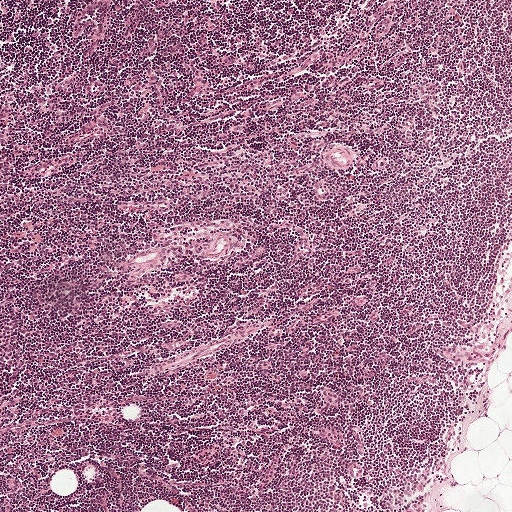
This is a crop of a whole-slide image: an H&E-stained breast-cancer sentinel lymph node section at roughly 5× magnification (the crop spans about 1 mm).
Question: Does this lymph node field contain metastatic tumour?
Answer: No, this field holds no outlined metastasis.